Question: 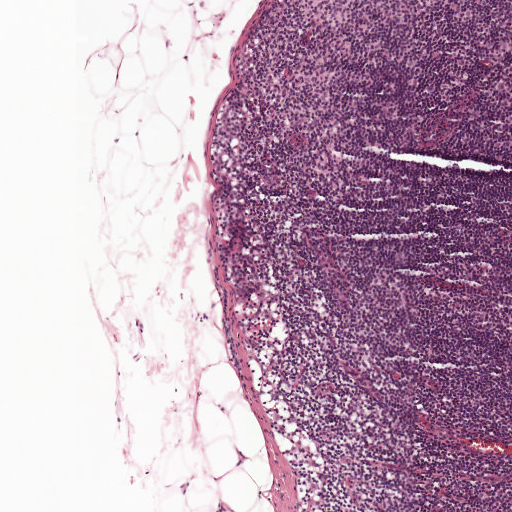
About what magnification does this crop show?

Choices:
 (A) about 5×
 (B) about 10×
 (C) about 40×
 (D) about 2.5×
 (E) about 20×

Answer: (A) about 5×
This is a crop of a whole-slide image: an H&E-stained breast-cancer sentinel lymph node section at roughly 5× magnification (the crop spans about 1 mm).